Image:
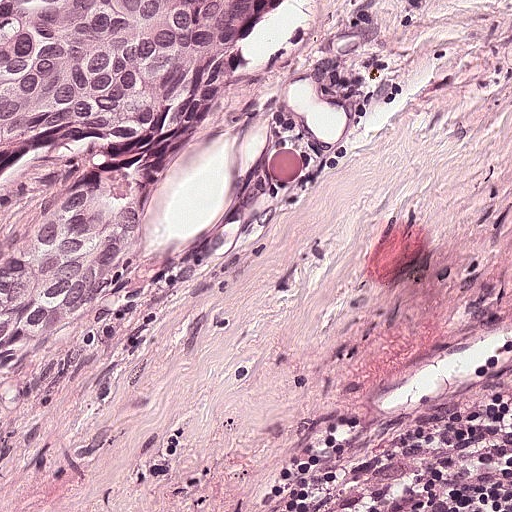
This is a crop of a whole-slide image: an H&E-stained breast-cancer sentinel lymph node section at roughly 20× magnification (the crop spans about 0.25 mm).
Question:
Trace the edge of each tumour region in this crop, as (x, y) pixel points.
Answer:
The outlined metastatic tumour's edge, as a closed clockwise path of 12 points: (280, 0), (220, 59), (144, 250), (42, 340), (0, 393), (0, 254), (97, 181), (108, 162), (94, 142), (61, 132), (0, 168), (2, 1).
About 20% of the image area is annotated as tumour.